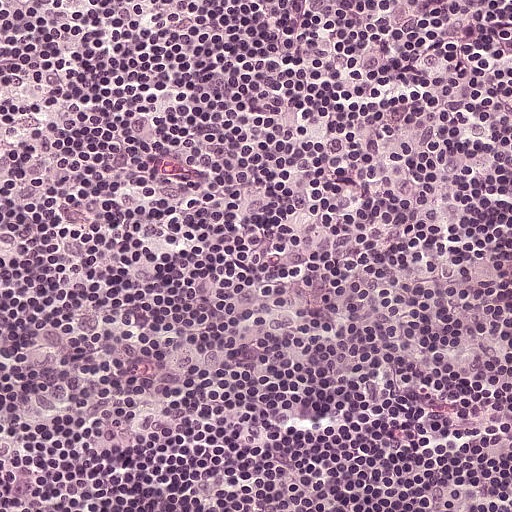
This is a crop of a whole-slide image: an H&E-stained breast-cancer sentinel lymph node section at roughly 20× magnification (the crop spans about 0.25 mm).